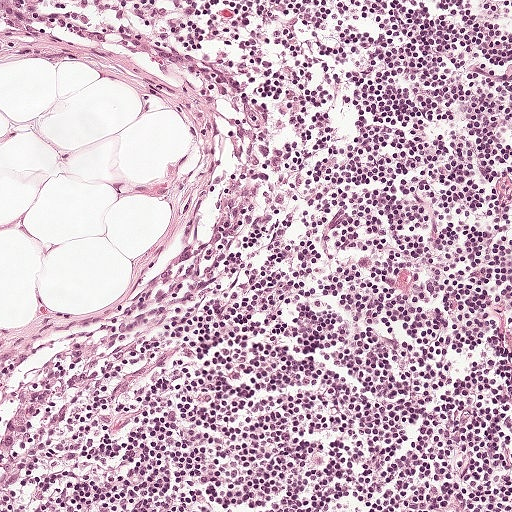
H&E-stained section of a sentinel lymph node (breast cancer), from a whole-slide image, viewed at about 10×: the field is about 0.5 mm across.